Image:
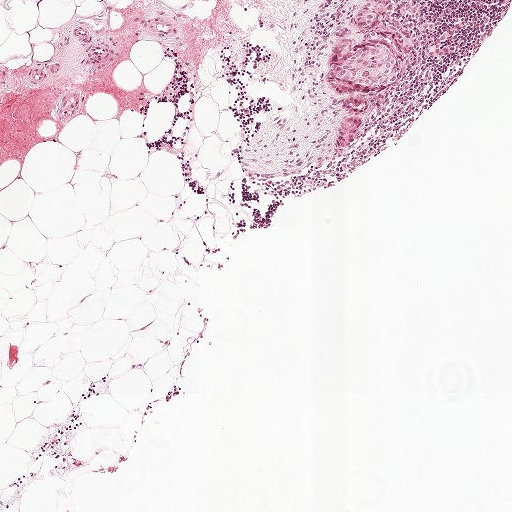
This is a crop of a whole-slide image: an H&E-stained breast-cancer sentinel lymph node section at roughly 5× magnification (the crop spans about 1 mm).
Question:
Is any metastatic breast cancer visible in this crop?
Answer:
Yes.
The outlined metastatic tumour's edge, as a closed clockwise path of 12 points: (378, 43), (393, 45), (397, 51), (401, 82), (391, 90), (364, 97), (346, 97), (323, 91), (319, 82), (324, 65), (342, 57), (349, 50).
Under 5% of the image area is annotated as tumour.